A 1-mm field of an H&E-stained sentinel lymph node from a breast-cancer patient (whole-slide image), shown at about 5×.
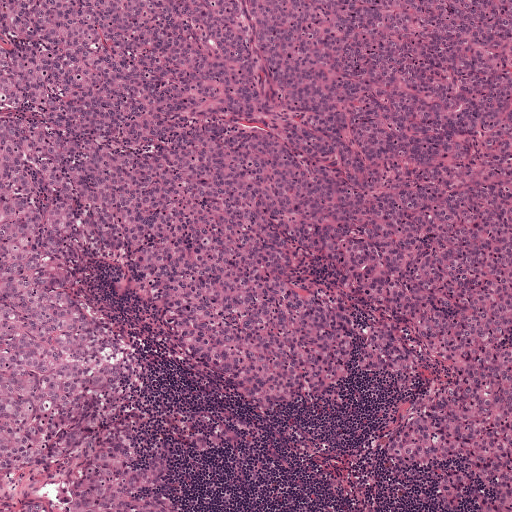
One metastatic tumour region; its boundary, reduced to 18 corners and listed clockwise: (0, 0), (511, 0), (511, 511), (435, 511), (426, 472), (403, 478), (387, 462), (388, 439), (426, 381), (353, 374), (332, 409), (262, 412), (199, 370), (105, 262), (83, 284), (152, 373), (178, 506), (0, 511).
About 85% of the image area is annotated as tumour.